Question: 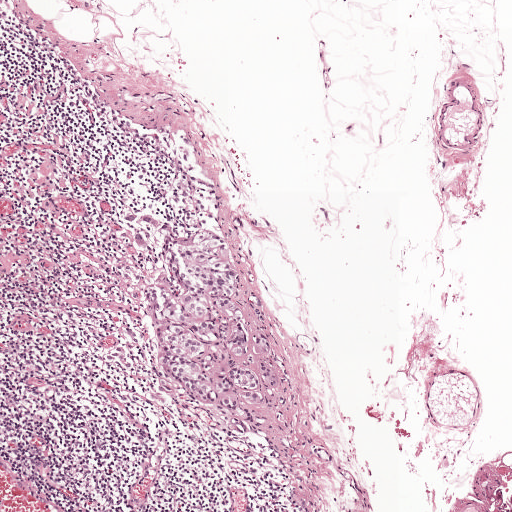
At roughly what magnification is this field shown?

Choices:
 (A) about 10×
 (B) about 40×
 (C) about 2.5×
 (D) about 20×
 (E) about 5×

Answer: (E) about 5×
Lymph node section stained with H&E, from a whole-slide image of a breast-cancer sentinel node. Magnification about 5×, about 1 mm across the frame.
Boundaries of four metastatic tumour regions, simplified and listed clockwise, largest first: region 1: (201, 229), (219, 233), (240, 272), (243, 330), (260, 330), (268, 342), (265, 356), (232, 353), (235, 365), (256, 370), (266, 398), (236, 406), (229, 412), (221, 406), (221, 396), (208, 403), (166, 394), (158, 382), (159, 353), (162, 310), (174, 282), (166, 254); region 2: (148, 214), (172, 229), (166, 232), (150, 224), (144, 230), (144, 249), (134, 239), (138, 216); region 3: (259, 360), (275, 367), (282, 381), (274, 387), (266, 382), (260, 371); region 4: (121, 346), (127, 358), (119, 360), (110, 361), (105, 355).
About 5% of the image area is annotated as tumour.
Question: 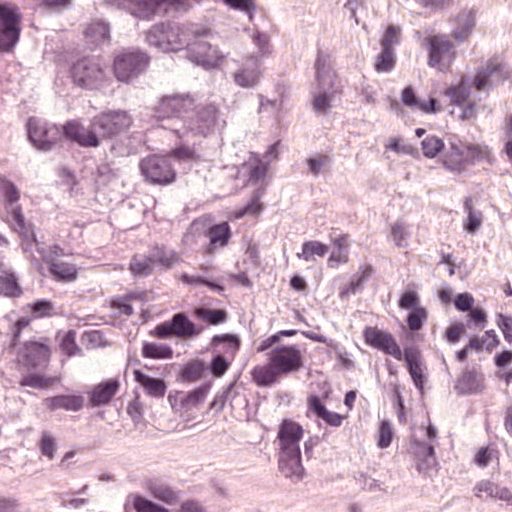
At roughly what magnification is this field shown?

Choices:
 (A) about 10×
 (B) about 5×
 (C) about 20×
 (D) about 2.5×
 (E) about 40×

Answer: (E) about 40×
H&E-stained section of a sentinel lymph node (breast cancer), from a whole-slide image, viewed at about 40×: the field is about 0.12 mm across.
Outlines of three tumour regions, largest first (closed clockwise paths, crop pixels): region 1: (0, 0), (270, 0), (307, 46), (307, 96), (283, 180), (174, 246), (112, 247), (76, 232), (1, 143); region 2: (187, 282), (244, 285), (265, 307), (278, 350), (335, 330), (351, 337), (359, 385), (344, 441), (319, 452), (285, 452), (244, 430), (237, 416), (212, 441), (144, 448), (99, 421), (35, 416), (15, 405), (5, 348), (85, 312), (131, 328), (151, 321), (162, 300); region 3: (167, 480), (174, 484), (174, 486), (190, 491), (199, 500), (208, 500), (218, 511), (137, 511), (137, 502), (147, 491).
The annotated tumour makes up about 40% of the crop.
Question: 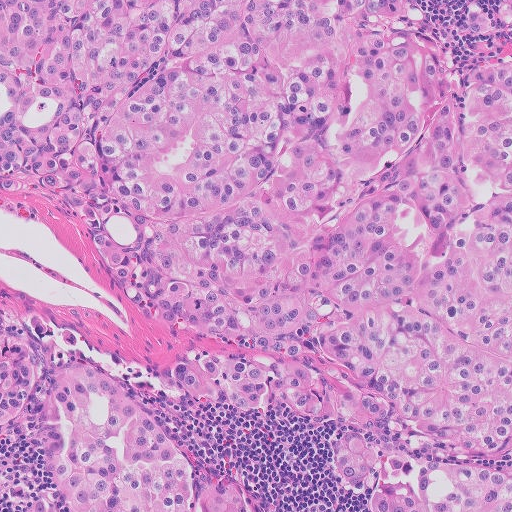
At roughly what magnification is this field shown?

Choices:
 (A) about 2.5×
 (B) about 40×
 (C) about 20×
 (D) about 5×
 (E) about 10×

Answer: (E) about 10×
This is a crop of a whole-slide image: an H&E-stained breast-cancer sentinel lymph node section at roughly 10× magnification (the crop spans about 0.51 mm).
Outlines of two tumour regions, largest first (closed clockwise paths, crop pixels): region 1: (0, 0), (511, 0), (511, 511), (341, 511), (302, 434), (198, 396), (111, 250), (8, 205); region 2: (0, 298), (17, 299), (112, 370), (191, 451), (244, 476), (251, 511), (0, 511).
About 90% of this field is tumour.
Question: 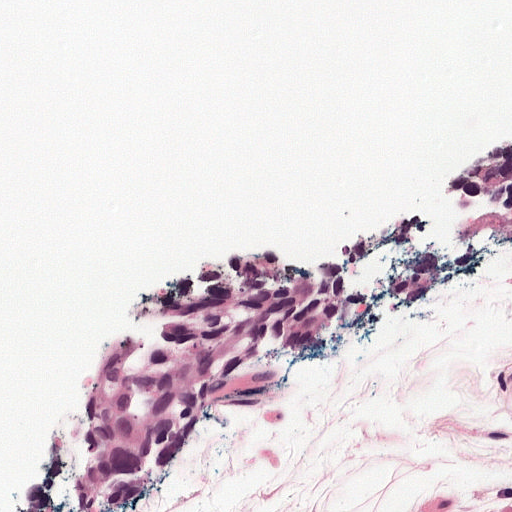
At roughly what magnification is this field shown?

Choices:
 (A) about 20×
 (B) about 5×
 (C) about 2.5×
 (D) about 10×
 (E) about 40×

Answer: (A) about 20×
H&E-stained section of a sentinel lymph node (breast cancer), from a whole-slide image, viewed at about 20×: the field is about 0.25 mm across.
The outlined metastatic tumour's edge, as a closed clockwise path of 10 points: (511, 122), (511, 251), (246, 410), (166, 491), (124, 511), (0, 511), (2, 485), (48, 432), (76, 369), (169, 266).
The annotated tumour makes up about 30% of the crop.